Question: 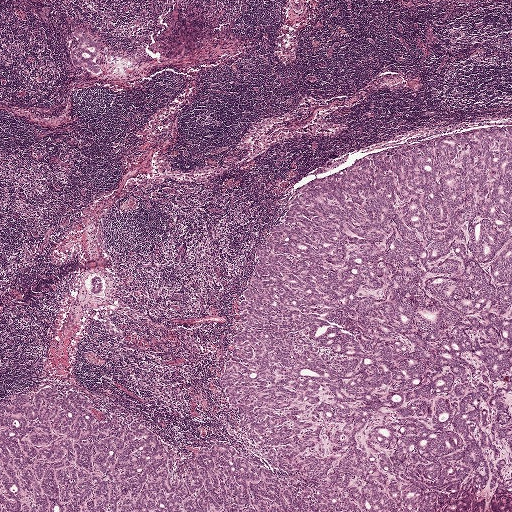
H&E-stained section of a sentinel lymph node (breast cancer), from a whole-slide image, viewed at about 2.5×: the field is about 2.0 mm across.
Estimate the proportion of this field that is metastatic tumour.

Choices:
 (A) about 5% or less
 (B) about 25% to 45%
 (C) about 10% to 20%
 (D) none: no tumour is outlined
 (E) about 50% or more

Answer: (B) about 25% to 45%
Boundaries of four metastatic tumour regions, simplified and listed clockwise, largest first: region 1: (511, 122), (511, 503), (468, 489), (461, 511), (0, 511), (0, 401), (49, 383), (82, 391), (164, 439), (170, 482), (182, 456), (214, 442), (289, 474), (264, 461), (220, 375), (243, 285), (290, 198), (361, 153); region 2: (74, 26), (84, 26), (99, 39), (100, 47), (94, 59), (101, 64), (102, 69), (98, 74), (93, 74), (82, 67), (75, 67), (71, 63), (71, 52), (77, 42); region 3: (346, 152), (350, 152), (348, 159), (337, 164), (321, 174), (315, 174), (311, 172), (315, 166), (321, 162); region 4: (98, 274), (103, 279), (103, 285), (102, 292), (100, 294), (95, 294), (92, 294), (89, 293), (88, 289), (89, 281), (92, 276).
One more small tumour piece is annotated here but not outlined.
About 45% of the field is tumour.
Question: 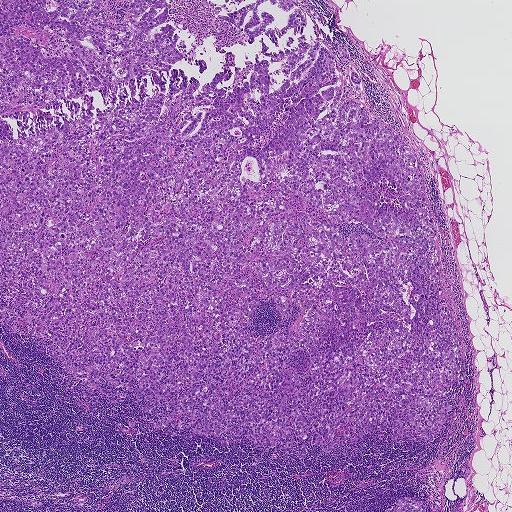
A 1.9-mm field of an H&E-stained sentinel lymph node from a breast-cancer patient (whole-slide image), shown at about 2.5×.
Estimate the proportion of this field that is metastatic tumour.

Choices:
 (A) none: no tumour is outlined
 (B) about 25% to 45%
 (C) about 5% or less
 (D) about 50% or more
 (E) about 10% to 20%

Answer: (D) about 50% or more
Outlines of four tumour regions, largest first (closed clockwise paths, crop pixels): region 1: (0, 0), (268, 0), (266, 30), (299, 9), (269, 0), (292, 0), (300, 8), (305, 18), (304, 41), (340, 69), (337, 106), (418, 163), (463, 352), (443, 430), (189, 437), (0, 321), (0, 141), (200, 91), (212, 35), (2, 109); region 2: (406, 496), (417, 498), (425, 505), (425, 511), (382, 511), (390, 508), (393, 502), (396, 500), (403, 497); region 3: (348, 64), (351, 64), (354, 66), (355, 69), (355, 72), (360, 77), (360, 80), (359, 86), (361, 92), (355, 90), (352, 84), (350, 78); region 4: (341, 43), (346, 48), (349, 54), (349, 59), (346, 59), (341, 56), (338, 50), (339, 44).
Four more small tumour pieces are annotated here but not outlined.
About 60% of the field is tumour.
Question: 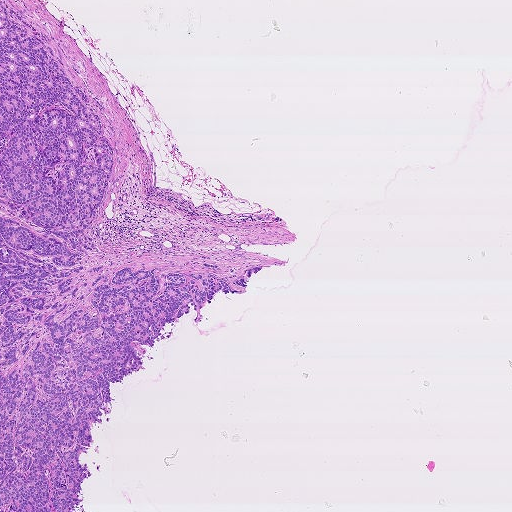
This is a crop of a whole-slide image: an H&E-stained breast-cancer sentinel lymph node section at roughly 2.5× magnification (the crop spans about 1.9 mm).
Estimate the proportion of this field that is metastatic tumour.

Choices:
 (A) about 10% to 20%
 (B) about 25% to 45%
 (C) about 50% or more
 (D) none: no tumour is outlined
 (E) about 5% or less

Answer: (A) about 10% to 20%
About 20% of the field is tumour.
One metastatic tumour region; its boundary, reduced to 16 corners and listed clockwise: (0, 0), (112, 144), (77, 275), (156, 267), (156, 295), (162, 288), (163, 272), (243, 289), (271, 266), (243, 293), (220, 290), (202, 321), (167, 323), (110, 382), (86, 510), (0, 511).
Question: 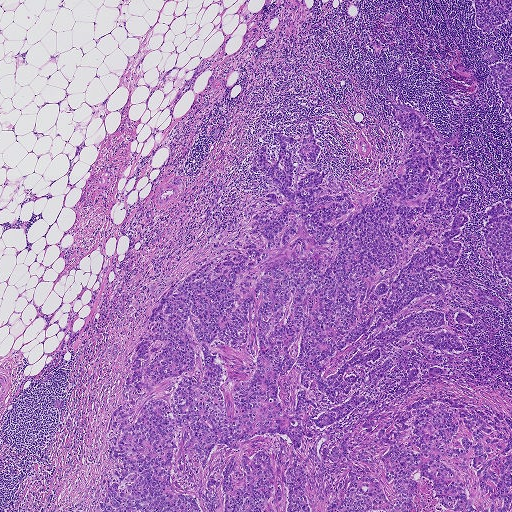
Lymph node section stained with H&E, from a whole-slide image of a breast-cancer sentinel node. Magnification about 2.5×, about 1.9 mm across the frame.
Estimate the proportion of this field that is metastatic tumour.

Choices:
 (A) about 5% or less
 (B) about 10% to 20%
 (C) about 25% to 45%
 (D) none: no tumour is outlined
 (E) about 50% or more

Answer: (E) about 50% or more
Outlines of three tumour regions, largest first (closed clockwise paths, crop pixels): region 1: (395, 100), (430, 118), (463, 165), (469, 190), (455, 212), (483, 226), (491, 205), (511, 200), (511, 511), (58, 511), (106, 465), (109, 416), (161, 291), (238, 240), (248, 206), (271, 191), (251, 168), (270, 128), (306, 137), (311, 123), (322, 149), (313, 167), (365, 202), (402, 150); region 2: (487, 44), (503, 61), (511, 61), (511, 118), (495, 90), (490, 88), (486, 82), (486, 77), (490, 72), (489, 63), (483, 60), (482, 56); region 3: (473, 0), (511, 0), (511, 25), (506, 21), (497, 26), (500, 30), (496, 37), (492, 33), (484, 34), (481, 29), (476, 26).
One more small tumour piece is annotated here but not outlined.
About 50% of the field is tumour.